Lymph node section stained with H&E, from a whole-slide image of a breast-cancer sentinel node. Magnification about 10×, about 0.46 mm across the frame.
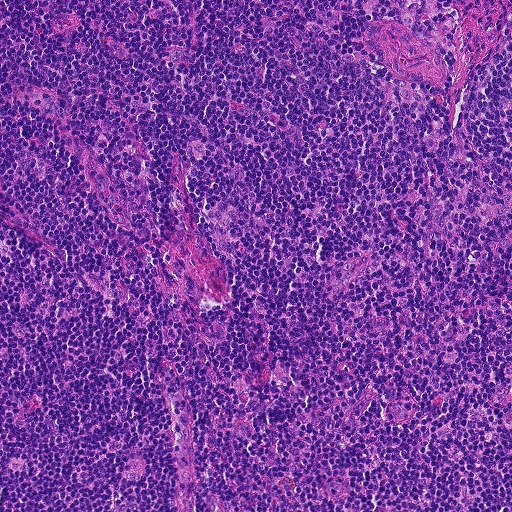
Question: Is any metastatic breast cancer visible in this crop?
Answer: No: no metastatic tumour is outlined anywhere in this field.